Image:
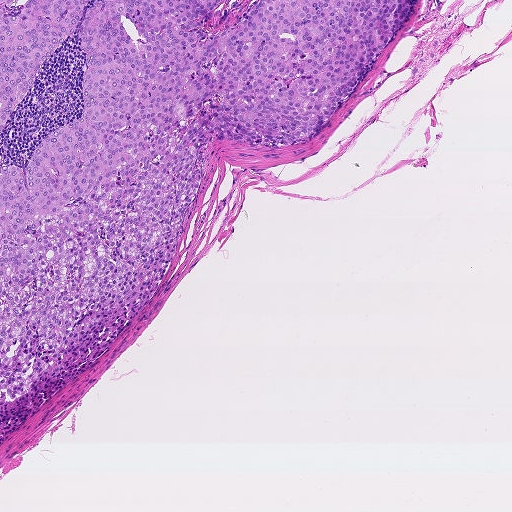
This is a crop of a whole-slide image: an H&E-stained breast-cancer sentinel lymph node section at roughly 5× magnification (the crop spans about 0.93 mm).
Question:
Is there metastatic carcinoma in this field?
Answer:
Yes.
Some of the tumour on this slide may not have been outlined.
Metastatic tumour outline, simplified to 15 points and listed clockwise in crop pixels (x, y): (0, 0), (412, 0), (309, 139), (206, 142), (197, 196), (147, 304), (99, 357), (5, 396), (0, 171), (24, 174), (38, 145), (81, 118), (87, 64), (80, 23), (0, 138).
About 30% of the image area is annotated as tumour.